Image:
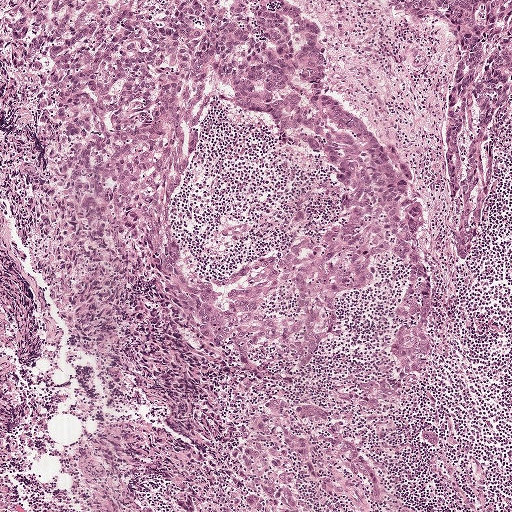
This is a crop of a whole-slide image: an H&E-stained breast-cancer sentinel lymph node section at roughly 5× magnification (the crop spans about 1 mm).
Question:
Describe where the metastatic carcinoma lies in this crop.
Answer:
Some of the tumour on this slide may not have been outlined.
Outlines of two tumour regions, largest first (closed clockwise paths, crop pixels): region 1: (291, 0), (314, 18), (328, 43), (325, 90), (390, 139), (404, 161), (426, 218), (420, 274), (402, 272), (376, 246), (325, 164), (234, 106), (199, 59), (186, 1); region 2: (511, 0), (511, 109), (500, 111), (492, 186), (482, 206), (476, 240), (465, 258), (454, 255), (438, 169), (449, 39), (436, 21), (398, 15), (378, 1).
The annotated tumour makes up about 15% of the crop.